H&E-stained section of a sentinel lymph node (breast cancer), from a whole-slide image, viewed at about 5×: the field is about 1 mm across.
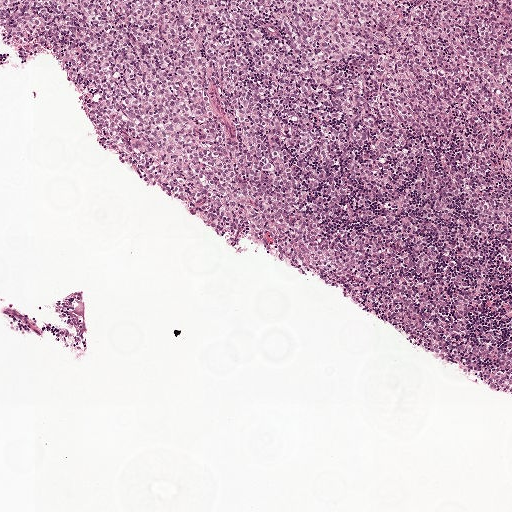
Question: Is there metastatic carcinoma in this field?
Answer: Yes.
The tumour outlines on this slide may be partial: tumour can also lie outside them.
Metastatic tumour outline, simplified to 9 points and listed clockwise in crop pixels (x, y): (0, 0), (511, 0), (511, 390), (135, 172), (117, 156), (117, 115), (104, 99), (28, 52), (5, 53).
The annotated tumour makes up about 45% of the crop.